Lymph node section stained with H&E, from a whole-slide image of a breast-cancer sentinel node. Magnification about 20×, about 0.25 mm across the frame.
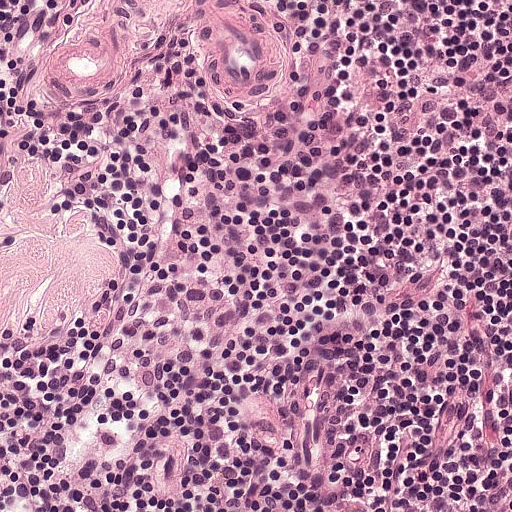
Question: Is any metastatic breast cancer visible in this crop?
Answer: No: no metastatic tumour is outlined anywhere in this field.